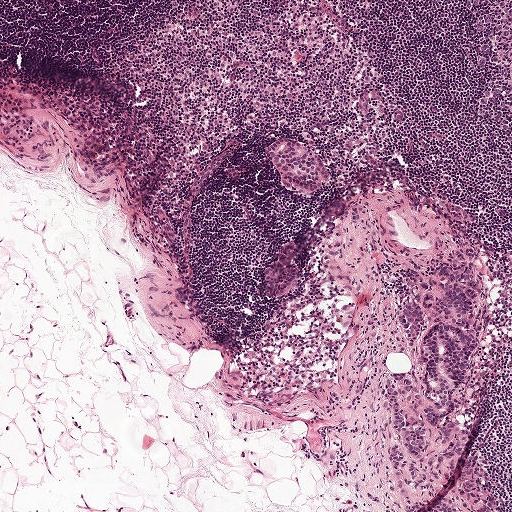
H&E-stained section of a sentinel lymph node (breast cancer), from a whole-slide image, viewed at about 5×: the field is about 1 mm across.
Question: Outline the metastatic carcinoma in this image, as closed paths of (x, y) pixel coordinates.
Answer: Boundaries of three metastatic tumour regions, simplified and listed clockwise, largest first: region 1: (466, 255), (485, 256), (484, 322), (455, 402), (454, 435), (500, 511), (405, 511), (387, 496), (391, 473), (414, 473), (425, 463), (421, 463), (409, 472), (385, 462), (393, 430), (382, 392), (406, 369), (422, 367), (418, 346), (400, 338), (392, 325), (393, 308); region 2: (281, 135), (305, 144), (311, 151), (319, 154), (328, 167), (325, 186), (313, 194), (300, 194), (282, 187), (276, 180), (271, 162), (265, 155), (267, 146); region 3: (290, 240), (294, 241), (297, 259), (301, 268), (300, 285), (293, 296), (284, 299), (276, 299), (271, 289), (262, 286), (265, 264), (286, 246).
Tumour covers about 10% of the frame.